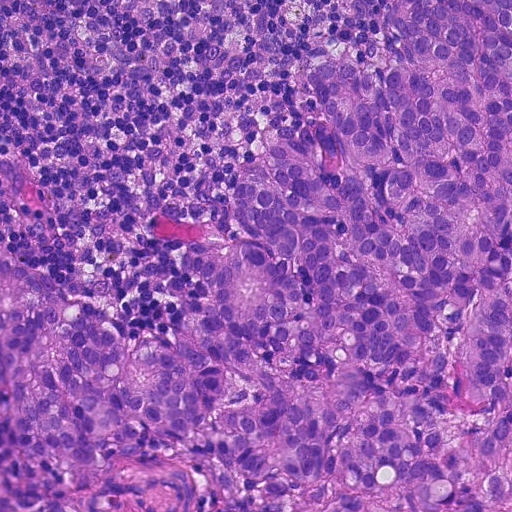
Lymph node section stained with H&E, from a whole-slide image of a breast-cancer sentinel node. Magnification about 20×, about 0.23 mm across the frame.
The outlined metastatic tumour's edge, as a closed clockwise path of 20 points: (381, 0), (511, 0), (511, 509), (36, 511), (0, 470), (0, 251), (108, 306), (124, 332), (150, 324), (174, 339), (184, 307), (206, 305), (186, 286), (174, 249), (210, 232), (241, 158), (306, 114), (303, 74), (329, 45), (378, 36).
Tumour covers about 70% of the frame.